This is a crop of a whole-slide image: an H&E-stained breast-cancer sentinel lymph node section at roughly 20× magnification (the crop spans about 0.26 mm).
Question: 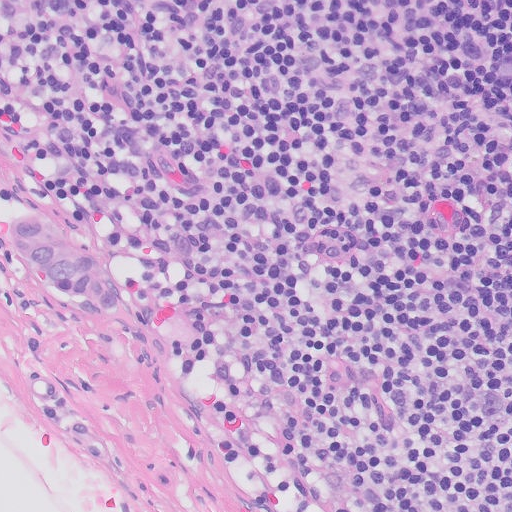
What fraction of the image area is metastatic tumour?

Choices:
 (A) about 10% to 20%
 (B) about 25% to 45%
 (C) none: no tumour is outlined
 (D) about 5% or less
 (E) about 50% or more

Answer: (D) about 5% or less
Under 5% of the field is tumour.
One metastatic tumour region; its boundary, reduced to 14 corners and listed clockwise: (36, 214), (52, 224), (94, 264), (102, 275), (114, 284), (121, 296), (116, 311), (104, 319), (90, 319), (54, 292), (37, 269), (2, 241), (0, 224), (6, 215).